H&E-stained section of a sentinel lymph node (breast cancer), from a whole-slide image, viewed at about 20×: the field is about 0.25 mm across.
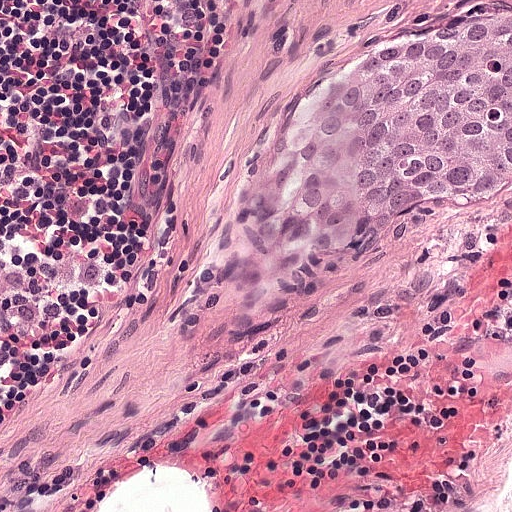
Metastatic tumour outline, simplified to 10 points and listed clockwise in crop pixels (x, y): (510, 4), (511, 186), (392, 225), (320, 275), (298, 282), (254, 278), (260, 202), (348, 73), (365, 58), (439, 40).
About 15% of this field is tumour.